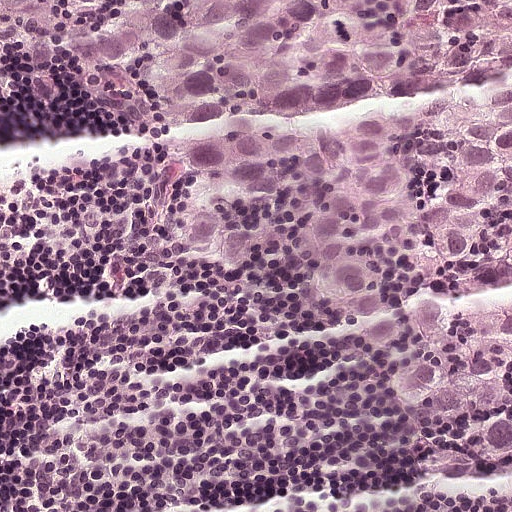
This is a crop of a whole-slide image: an H&E-stained breast-cancer sentinel lymph node section at roughly 20× magnification (the crop spans about 0.25 mm).
This field holds annotated metastatic tumour.
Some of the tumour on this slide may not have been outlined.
Tumour region outline (a closed clockwise path, crop pixels): (0, 0), (511, 0), (511, 511), (418, 511), (353, 432), (306, 410), (188, 314), (150, 270), (126, 186), (0, 120).
The annotated tumour makes up about 65% of the crop.